Image:
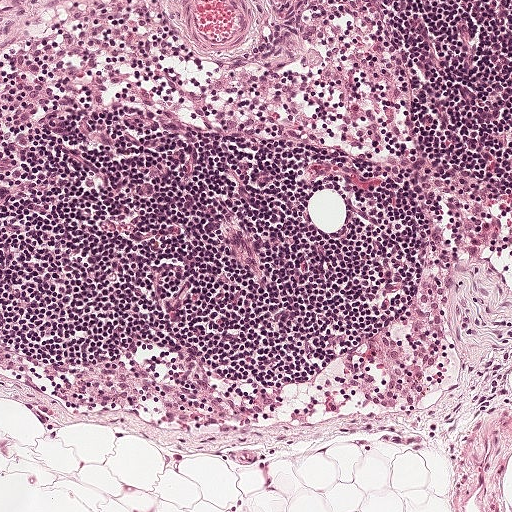
This is a crop of a whole-slide image: an H&E-stained breast-cancer sentinel lymph node section at roughly 10× magnification (the crop spans about 0.5 mm).
Question:
Does this lymph node field contain metastatic tumour?
Answer:
No: no metastatic tumour is outlined anywhere in this field.